Image:
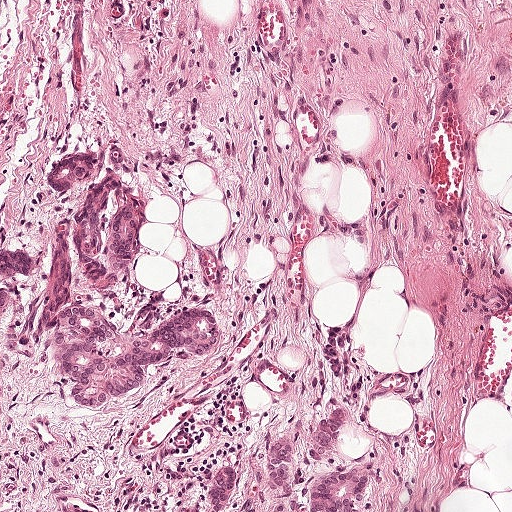
A 0.5-mm field of an H&E-stained sentinel lymph node from a breast-cancer patient (whole-slide image), shown at about 10×.
Question:
Where is the metastatic tumour in this field? Give each region's outline as (x, y) pixel points.
Answer:
Seven metastatic tumour regions, each outlined as a closed clockwise path in crop pixels (x, y), largest first: region 1: (71, 300), (128, 328), (150, 324), (196, 304), (208, 310), (219, 334), (215, 357), (183, 359), (168, 352), (159, 368), (145, 369), (141, 387), (118, 398), (106, 398), (90, 410), (65, 400), (64, 381), (55, 366), (46, 364), (46, 324); region 2: (340, 409), (345, 411), (346, 424), (332, 442), (328, 455), (334, 468), (354, 466), (364, 472), (369, 480), (360, 511), (300, 511), (312, 492), (311, 477), (300, 453), (306, 416); region 3: (80, 149), (96, 157), (99, 163), (99, 169), (96, 180), (81, 190), (64, 198), (57, 198), (49, 194), (44, 185), (44, 172), (46, 168), (52, 161); region 4: (130, 196), (136, 200), (141, 218), (140, 235), (134, 257), (128, 264), (117, 267), (109, 266), (111, 217), (119, 200); region 5: (280, 442), (284, 442), (287, 445), (294, 465), (294, 484), (291, 511), (272, 511), (266, 457), (269, 447); region 6: (15, 246), (32, 256), (35, 266), (34, 269), (15, 282), (12, 289), (10, 305), (0, 316), (0, 247); region 7: (223, 467), (235, 471), (235, 480), (224, 511), (204, 511), (204, 498), (214, 474).
Tumour covers about 10% of the frame.